Question: 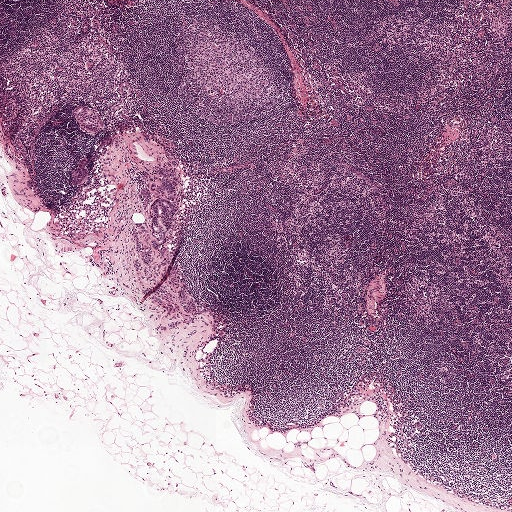
At roughly what magnification is this field shown?

Choices:
 (A) about 20×
 (B) about 2.5×
 (C) about 10×
 (D) about 5×
 (E) about 40×

Answer: (B) about 2.5×
H&E-stained section of a sentinel lymph node (breast cancer), from a whole-slide image, viewed at about 2.5×: the field is about 2.0 mm across.
Three metastatic tumour regions, each outlined as a closed clockwise path in crop pixels (x, y), largest first: region 1: (172, 164), (182, 165), (181, 197), (167, 238), (166, 254), (197, 305), (193, 315), (179, 308), (177, 315), (172, 315), (133, 285), (135, 273), (146, 273), (151, 268), (150, 268), (143, 272), (131, 267), (136, 251), (130, 233), (142, 221), (150, 220), (148, 209), (135, 199), (136, 190); region 2: (79, 104), (98, 113), (103, 120), (102, 129), (95, 133), (80, 130), (72, 114), (72, 109); region 3: (84, 157), (86, 157), (89, 171), (89, 179), (86, 184), (81, 186), (77, 186), (74, 181), (70, 179), (72, 168).
About 5% of the image area is annotated as tumour.